Question: 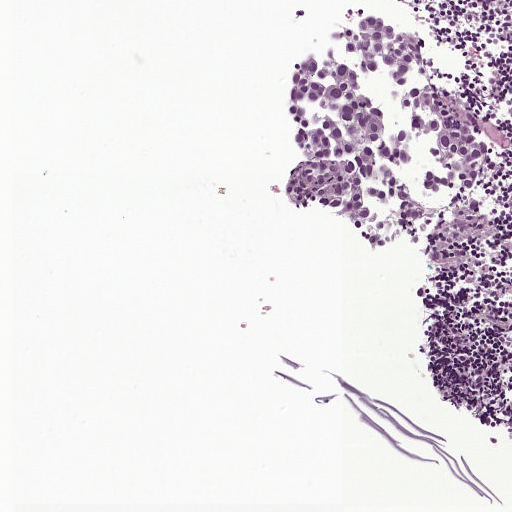
H&E-stained section of a sentinel lymph node (breast cancer), from a whole-slide image, viewed at about 10×: the field is about 0.5 mm across.
About how much of this crop is taken up by metastatic carcinoma?

Choices:
 (A) about 25% to 45%
 (B) about 10% to 20%
 (C) about 5% or less
 (D) none: no tumour is outlined
 (E) about 50% or more

Answer: (B) about 10% to 20%
About 10% of the field is tumour.
Metastatic tumour outline, simplified to 19 points and listed clockwise in crop pixels (x, y): (372, 12), (408, 21), (426, 45), (444, 101), (470, 116), (488, 140), (487, 170), (472, 196), (450, 192), (421, 210), (415, 249), (398, 243), (373, 251), (333, 215), (288, 206), (284, 178), (298, 156), (286, 89), (344, 22).
Question: 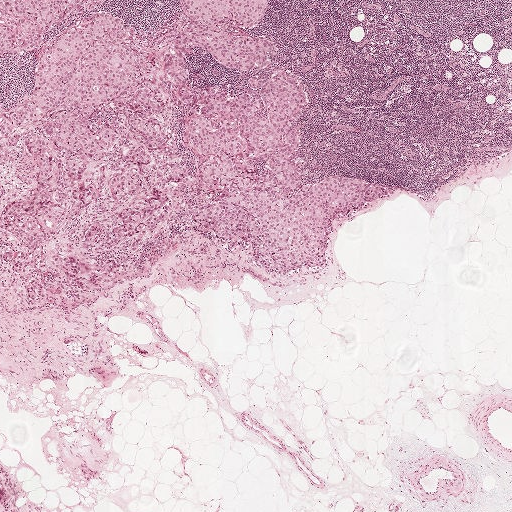
Lymph node section stained with H&E, from a whole-slide image of a breast-cancer sentinel node. Magnification about 2.5×, about 2.0 mm across the frame.
About how much of this crop is taken up by metastatic carcinoma?

Choices:
 (A) about 25% to 45%
 (B) none: no tumour is outlined
 (C) about 50% or more
 (D) about 5% or less
 (E) about 10% to 20%

Answer: (A) about 25% to 45%
Boundaries of four metastatic tumour regions, simplified and listed clockwise, largest first: region 1: (181, 0), (266, 0), (228, 30), (271, 40), (266, 65), (190, 44), (183, 65), (263, 115), (259, 91), (248, 81), (250, 74), (296, 74), (298, 186), (389, 190), (334, 214), (323, 264), (269, 273), (194, 226), (222, 185), (199, 187), (167, 95), (188, 173), (145, 245), (82, 237), (132, 198), (108, 186), (22, 271), (1, 254), (27, 244), (1, 230), (36, 176), (22, 138), (0, 164), (0, 109), (51, 34), (100, 10), (167, 27); region 2: (0, 0), (105, 0), (54, 24), (46, 31), (41, 43), (36, 49), (1, 54); region 3: (64, 255), (72, 255), (77, 259), (81, 266), (80, 273), (88, 279), (88, 286), (83, 287), (76, 282), (67, 279), (62, 268); region 4: (32, 276), (34, 276), (40, 279), (42, 286), (42, 292), (39, 294), (37, 293), (36, 288), (34, 286), (35, 293), (33, 297), (31, 297), (28, 296), (26, 292), (25, 288), (26, 282).
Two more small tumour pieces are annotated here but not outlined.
About 25% of the field is tumour.
Question: 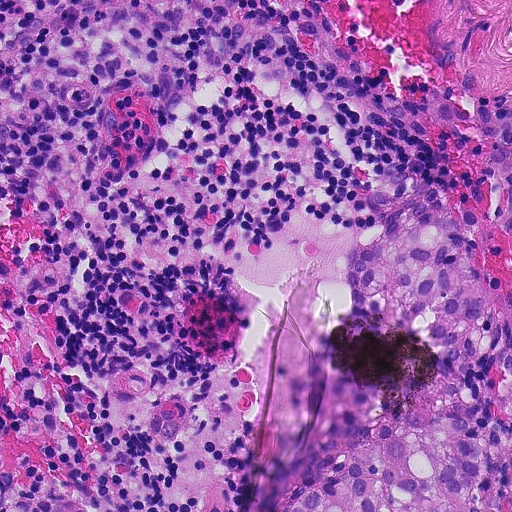
A 0.23-mm field of an H&E-stained sentinel lymph node from a breast-cancer patient (whole-slide image), shown at about 20×.
About how much of this crop is taken up by metastatic carcinoma?

Choices:
 (A) none: no tumour is outlined
 (B) about 10% to 20%
 (C) about 5% or less
 (D) about 50% or more
 (E) about 25% to 45%

Answer: (B) about 10% to 20%
About 15% of the field is tumour.
Boundaries of two metastatic tumour regions, simplified and listed clockwise, largest first: region 1: (431, 200), (456, 214), (497, 314), (460, 385), (486, 462), (490, 511), (289, 511), (361, 444), (388, 396), (382, 342), (350, 263), (359, 236); region 2: (48, 496), (74, 506), (84, 511), (0, 511), (0, 497).
Question: 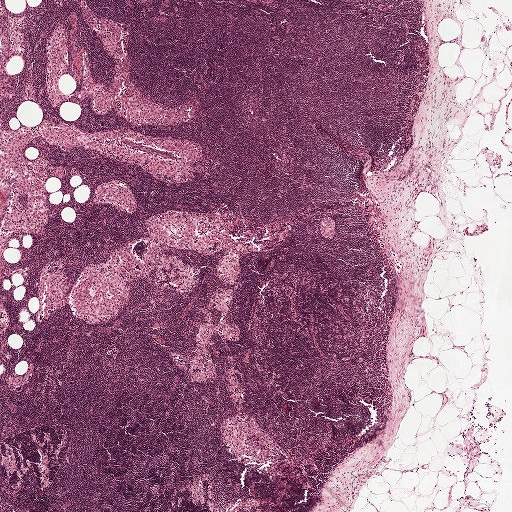
H&E-stained section of a sentinel lymph node (breast cancer), from a whole-slide image, viewed at about 2.5×: the field is about 2.0 mm across.
About how much of this crop is taken up by metastatic carcinoma?

Choices:
 (A) about 5% or less
 (B) none: no tumour is outlined
 (C) about 10% to 20%
 (D) about 25% to 45%
 (E) about 50% or more

Answer: (A) about 5% or less
Under 5% of the field is tumour.
The outlined metastatic tumour's edge, as a closed clockwise path of 8 points: (329, 216), (335, 221), (335, 231), (334, 240), (327, 239), (321, 233), (319, 225), (322, 218).